Image:
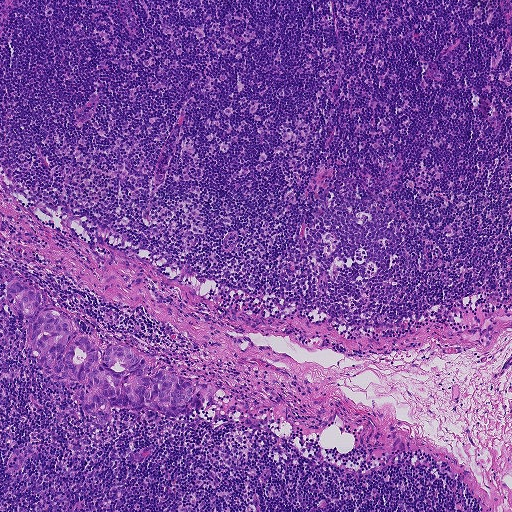
This is a crop of a whole-slide image: an H&E-stained breast-cancer sentinel lymph node section at roughly 5× magnification (the crop spans about 0.93 mm).
Question:
Describe where the metastatic carcinoma lies in this crop.
Answer:
One metastatic tumour region; its boundary, reduced to 24 corners and listed clockwise: (1, 274), (38, 289), (42, 308), (65, 314), (76, 334), (93, 339), (103, 356), (110, 345), (128, 343), (139, 359), (146, 357), (144, 376), (160, 368), (196, 381), (203, 388), (203, 407), (176, 418), (110, 405), (111, 419), (94, 423), (76, 401), (82, 384), (55, 381), (30, 352).
About 5% of this field is tumour.